Image:
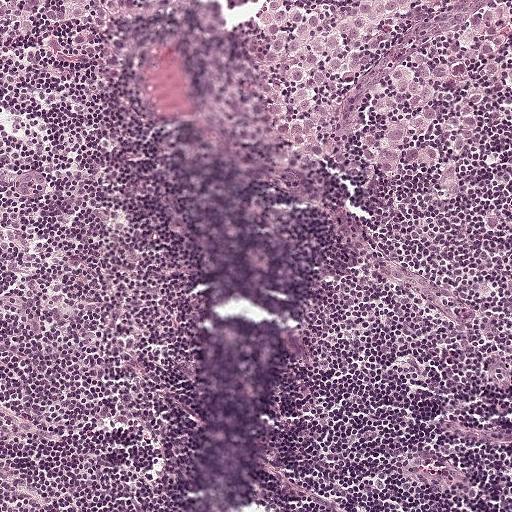
H&E-stained section of a sentinel lymph node (breast cancer), from a whole-slide image, viewed at about 10×: the field is about 0.5 mm across.
Question:
Is any metastatic breast cancer visible in this crop?
Answer:
Yes.
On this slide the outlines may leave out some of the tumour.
Outlines of three tumour regions, largest first (closed clockwise paths, crop pixels): region 1: (510, 2), (511, 343), (474, 282), (406, 226), (382, 196), (384, 186), (348, 169), (344, 154), (358, 104), (398, 63); region 2: (436, 0), (389, 32), (341, 85), (286, 118), (266, 109), (254, 90), (262, 1); region 3: (6, 0), (134, 0), (116, 21), (74, 51), (42, 65), (30, 65), (0, 33), (0, 4).
About 20% of the image area is annotated as tumour.

Image:
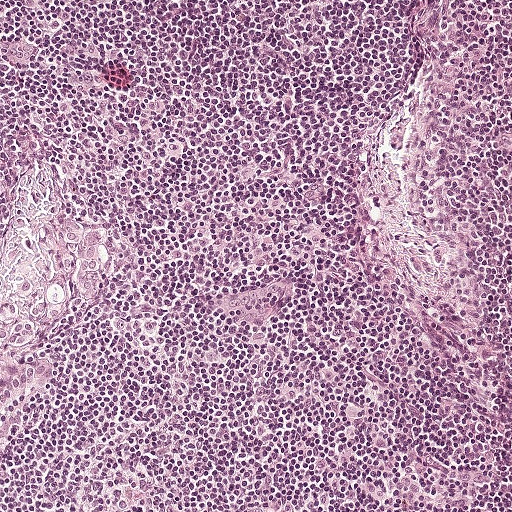
A 0.5-mm field of an H&E-stained sentinel lymph node from a breast-cancer patient (whole-slide image), shown at about 10×.
Question:
Is any metastatic breast cancer visible in this crop?
Answer:
Yes.
Outlines of three tumour regions, largest first (closed clockwise paths, crop pixels): region 1: (15, 243), (20, 256), (36, 264), (50, 278), (64, 283), (69, 290), (69, 303), (65, 316), (59, 321), (48, 322), (48, 330), (39, 340), (23, 348), (13, 348), (0, 371), (0, 302), (13, 281), (11, 273), (2, 266), (2, 256), (8, 246); region 2: (70, 218), (94, 222), (109, 238), (106, 264), (107, 278), (103, 299), (94, 305), (80, 300), (73, 295), (72, 271), (70, 268), (61, 268), (62, 238), (58, 236), (58, 232); region 3: (46, 358), (54, 359), (58, 366), (56, 378), (42, 386), (4, 444), (0, 454), (0, 388), (13, 374).
The annotated tumour makes up about 5% of the crop.

Image:
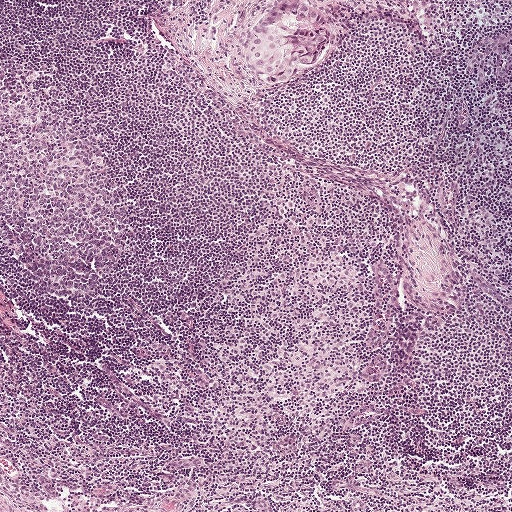
H&E-stained section of a sentinel lymph node (breast cancer), from a whole-slide image, viewed at about 5×: the field is about 1 mm across.
Question:
Is any metastatic breast cancer visible in this crop?
Answer:
Yes.
Metastatic tumour outline, simplified to 15 points and listed clockwise in crop pixels (x, y): (289, 0), (295, 1), (325, 20), (329, 32), (329, 49), (328, 55), (316, 69), (305, 70), (282, 87), (275, 87), (264, 84), (256, 77), (251, 60), (250, 45), (270, 10).
Under 5% of the image area is annotated as tumour.

Image:
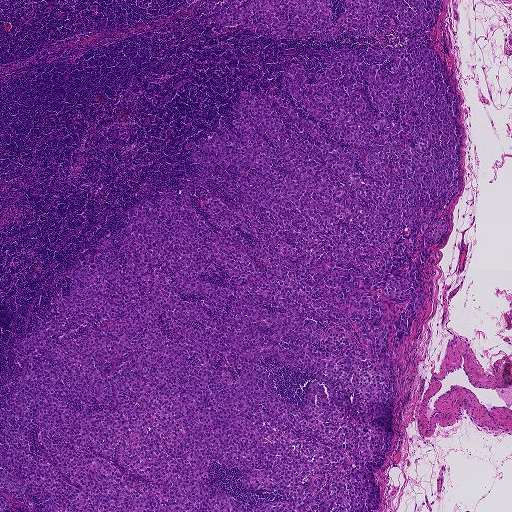
A 1.9-mm field of an H&E-stained sentinel lymph node from a breast-cancer patient (whole-slide image), shown at about 2.5×.
Question:
Is any metastatic breast cancer visible in this crop?
Answer:
Yes.
Outlines of two tumour regions, largest first (closed clockwise paths, crop pixels): region 1: (444, 0), (461, 185), (403, 345), (391, 340), (408, 299), (367, 296), (398, 395), (380, 506), (253, 511), (283, 490), (213, 461), (247, 511), (29, 511), (0, 490), (12, 346), (67, 274), (189, 182), (224, 236), (205, 197), (241, 206), (190, 158), (220, 119), (238, 137), (244, 90), (299, 132), (274, 95), (329, 125), (292, 64), (359, 52), (363, 70), (399, 77), (395, 57), (366, 56), (406, 43), (392, 21), (274, 39), (215, 20); region 2: (0, 494), (2, 496), (7, 500), (10, 509), (12, 510), (19, 510), (22, 511), (0, 511).
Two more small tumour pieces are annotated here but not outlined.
About 55% of the image area is annotated as tumour.